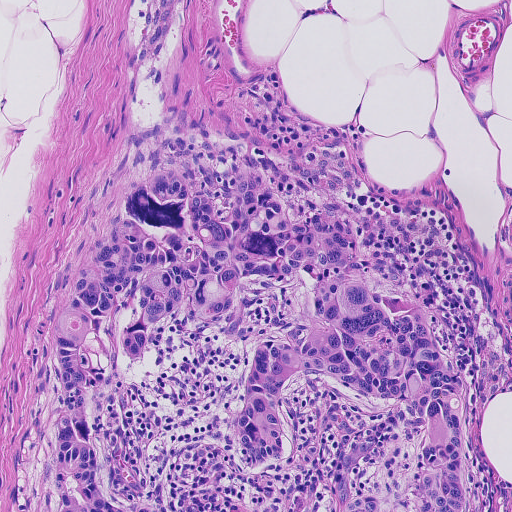
A 0.46-mm field of an H&E-stained sentinel lymph node from a breast-cancer patient (whole-slide image), shown at about 10×.
Tumour region outline (a closed clockwise path, crop pixels): (231, 127), (280, 160), (299, 210), (330, 202), (343, 212), (364, 274), (420, 306), (468, 389), (467, 511), (50, 511), (57, 314), (86, 244), (159, 141).
Tumour covers about 45% of the frame.